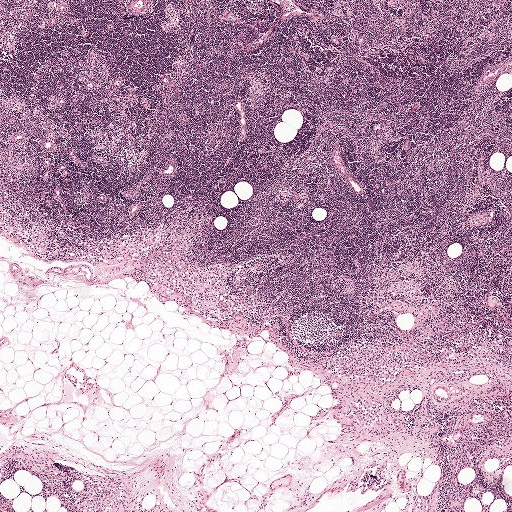
A 2.0-mm field of an H&E-stained sentinel lymph node from a breast-cancer patient (whole-slide image), shown at about 2.5×.
Question: Is there metastatic carcinoma in this field?
Answer: No. No metastatic tumour is outlined in this field.